A 1.9-mm field of an H&E-stained sentinel lymph node from a breast-cancer patient (whole-slide image), shown at about 2.5×.
Image:
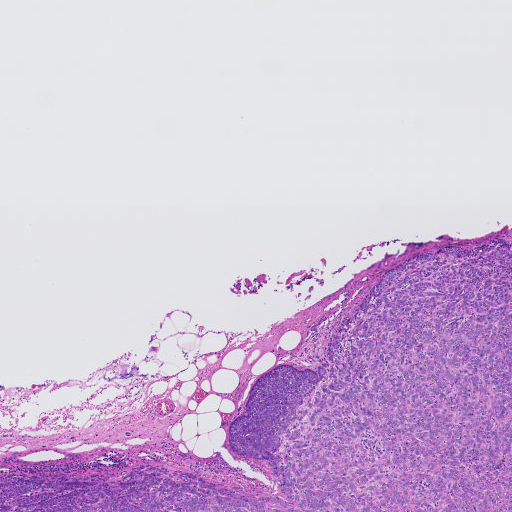
Question:
Show where the tumour is in this image.
Answer:
The outlined metastatic tumour's edge, as a closed clockwise path of 17 points: (511, 243), (511, 511), (0, 511), (7, 475), (146, 463), (286, 500), (266, 460), (230, 447), (230, 424), (247, 416), (258, 379), (281, 365), (313, 369), (309, 356), (323, 355), (392, 267), (445, 247).
Tumour covers about 25% of the frame.